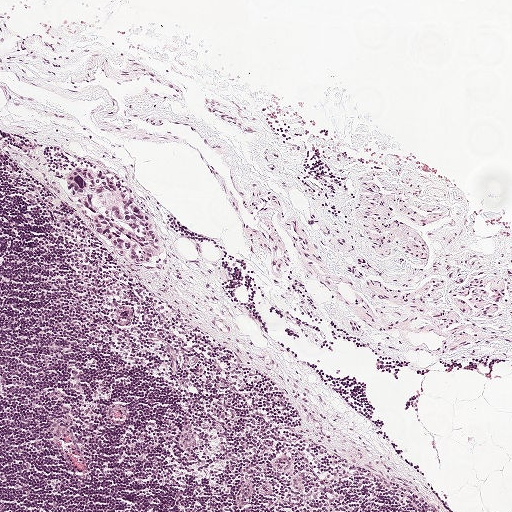
A 1-mm field of an H&E-stained sentinel lymph node from a breast-cancer patient (whole-slide image), shown at about 5×.
The outlined metastatic tumour's edge, as a closed clockwise path of 17 points: (75, 166), (82, 167), (114, 179), (132, 195), (141, 210), (151, 216), (161, 247), (158, 263), (151, 267), (142, 267), (129, 262), (114, 250), (100, 235), (90, 214), (79, 206), (66, 181), (66, 176).
Tumour covers under 5% of the frame.